H&E-stained section of a sentinel lymph node (breast cancer), from a whole-slide image, viewed at about 2.5×: the field is about 2.0 mm across.
Image:
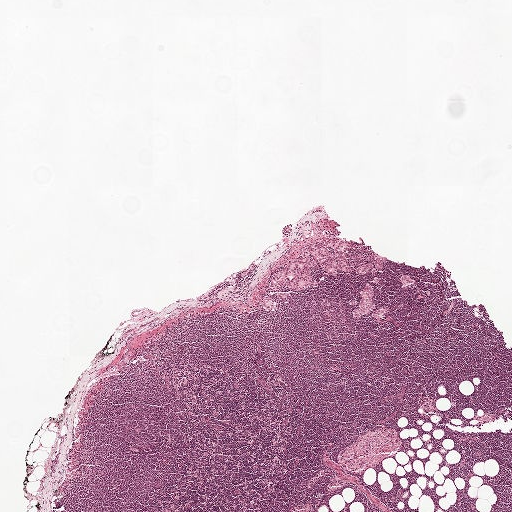
Question:
Is any metastatic breast cancer visible in this crop?
Answer:
Yes.
Boundaries of five metastatic tumour regions, simplified and listed clockwise, largest first: region 1: (334, 238), (350, 243), (350, 248), (348, 253), (345, 253), (349, 267), (350, 268), (350, 273), (337, 270), (337, 274), (334, 275), (328, 273), (319, 263), (319, 258), (311, 254), (310, 257), (318, 266), (309, 267), (312, 280), (316, 282), (317, 286), (295, 290), (286, 284), (286, 282), (281, 287), (274, 290), (268, 288), (273, 273), (281, 270), (282, 267), (291, 262), (302, 259), (305, 245), (314, 241), (320, 242), (333, 254), (334, 250), (324, 243), (324, 239); region 2: (368, 283), (372, 286), (374, 294), (372, 300), (375, 308), (368, 314), (354, 316), (352, 314), (352, 312), (360, 304), (361, 299), (360, 291); region 3: (377, 256), (386, 257), (386, 263), (382, 264), (383, 270), (382, 271), (379, 271), (372, 268), (367, 270), (365, 274), (363, 274), (359, 274), (356, 272), (358, 268), (362, 265), (369, 263), (374, 263), (374, 261), (376, 260); region 4: (264, 296), (267, 296), (272, 298), (276, 303), (276, 306), (274, 311), (271, 311), (266, 309), (262, 306), (262, 304); region 5: (379, 306), (382, 306), (389, 308), (387, 313), (384, 313), (385, 318), (382, 320), (377, 319), (373, 314), (373, 312), (377, 310).
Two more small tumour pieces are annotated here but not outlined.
Under 5% of this field is tumour.